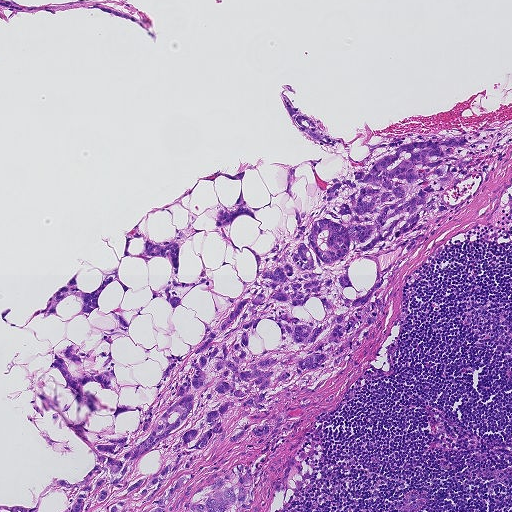
A 0.93-mm field of an H&E-stained sentinel lymph node from a breast-cancer patient (whole-slide image), shown at about 5×.
This field holds annotated metastatic tumour.
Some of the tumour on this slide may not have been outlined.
Metastatic tumour outline, simplified to 39 points and listed clockwise in crop pixels (x, y): (291, 84), (355, 159), (511, 122), (508, 187), (404, 282), (268, 509), (0, 511), (95, 467), (36, 391), (74, 421), (45, 373), (116, 321), (1, 310), (116, 267), (101, 313), (144, 307), (119, 392), (84, 392), (146, 406), (210, 293), (172, 309), (126, 238), (193, 213), (179, 280), (200, 253), (220, 311), (255, 260), (213, 228), (238, 180), (196, 178), (244, 166), (271, 203), (230, 230), (263, 255), (294, 230), (284, 164), (302, 217), (347, 164), (280, 86).
The annotated tumour makes up about 35% of the crop.